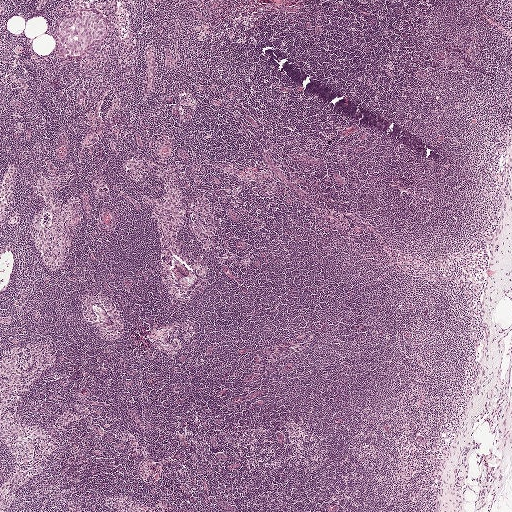
This is a crop of a whole-slide image: an H&E-stained breast-cancer sentinel lymph node section at roughly 2.5× magnification (the crop spans about 2.0 mm).
Question: Does this lymph node field contain metastatic tumour?
Answer: No. No metastatic tumour is outlined in this field.